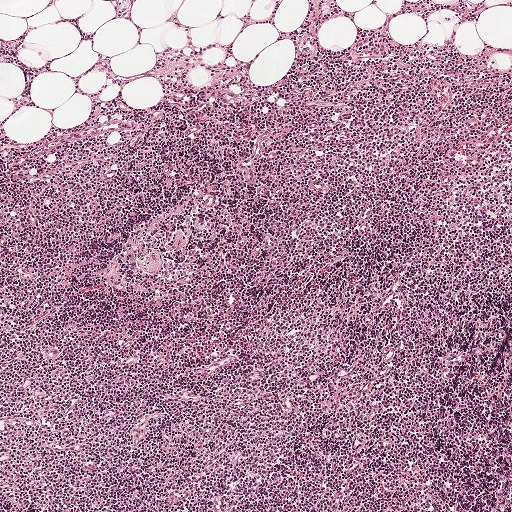
A 1-mm field of an H&E-stained sentinel lymph node from a breast-cancer patient (whole-slide image), shown at about 5×.
Question: Is any metastatic breast cancer visible in this crop?
Answer: No. No metastatic tumour is outlined in this field.